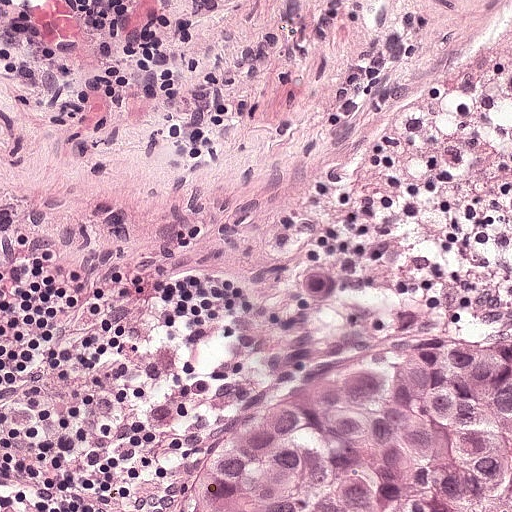
This is a crop of a whole-slide image: an H&E-stained breast-cancer sentinel lymph node section at roughly 20× magnification (the crop spans about 0.25 mm).
The outlined metastatic tumour's edge, as a closed clockwise path of 8 points: (417, 326), (510, 326), (511, 511), (133, 511), (167, 483), (149, 480), (204, 460), (385, 339).
About 20% of this field is tumour.